Question: 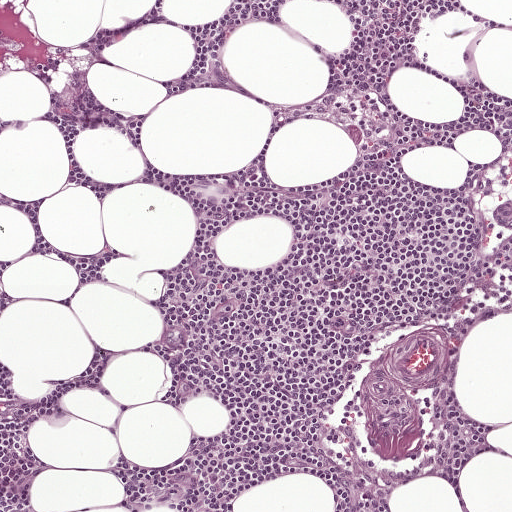
At roughly what magnification is this field shown?

Choices:
 (A) about 40×
 (B) about 2.5×
 (C) about 20×
 (D) about 10×
 (E) about 5×

Answer: (D) about 10×
Lymph node section stained with H&E, from a whole-slide image of a breast-cancer sentinel node. Magnification about 10×, about 0.5 mm across the frame.